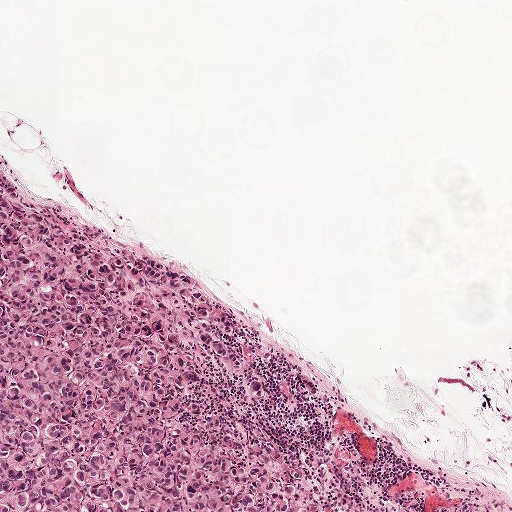
Lymph node section stained with H&E, from a whole-slide image of a breast-cancer sentinel node. Magnification about 5×, about 1 mm across the frame.
Question: Describe where the metastatic carcinoma lies in this crop.
Answer: Tumour region outline (a closed clockwise path, crop pixels): (0, 156), (204, 291), (259, 348), (308, 428), (379, 495), (423, 511), (0, 511).
About 30% of the image area is annotated as tumour.